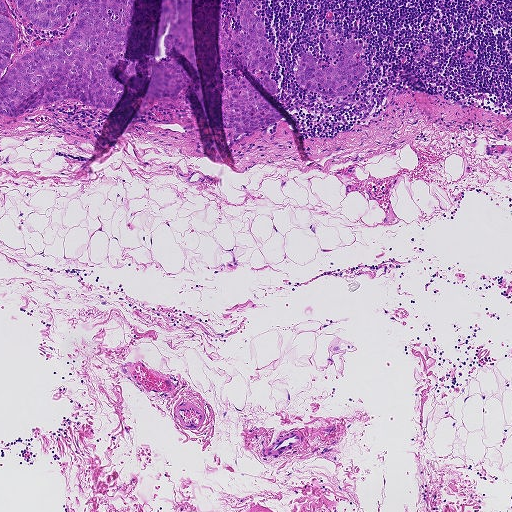
A 0.93-mm field of an H&E-stained sentinel lymph node from a breast-cancer patient (whole-slide image), shown at about 5×.
Question: Is there metastatic carcinoma in this field?
Answer: Yes.
Boundaries of three metastatic tumour regions, simplified and listed clockwise, largest first: region 1: (0, 0), (18, 34), (11, 57), (66, 36), (76, 12), (60, 25), (45, 31), (25, 18), (13, 0), (132, 0), (122, 53), (108, 71), (108, 78), (121, 87), (121, 95), (110, 107), (90, 107), (67, 99), (0, 112), (0, 78), (7, 67), (1, 72); region 2: (239, 0), (250, 0), (264, 23), (275, 54), (272, 70), (261, 73), (275, 82), (282, 103), (247, 60), (230, 56), (230, 62), (282, 117), (258, 132), (242, 133), (233, 132), (224, 118), (220, 69), (220, 13), (229, 14), (234, 31), (243, 32), (238, 26), (237, 9); region 3: (329, 37), (342, 44), (348, 39), (356, 40), (362, 49), (356, 53), (354, 57), (366, 67), (365, 74), (358, 80), (352, 94), (330, 96), (314, 94), (297, 85), (294, 78), (295, 70), (306, 49), (317, 60), (319, 67), (334, 66), (340, 51), (335, 57), (327, 56), (322, 50).
Tumour covers about 5% of the frame.

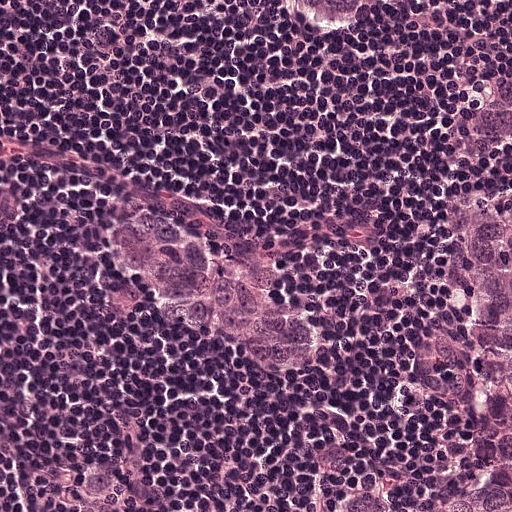
This is a crop of a whole-slide image: an H&E-stained breast-cancer sentinel lymph node section at roughly 20× magnification (the crop spans about 0.25 mm).
Question: Is there metastatic carcinoma in this field?
Answer: Yes.
Boundaries of two metastatic tumour regions, simplified and listed clockwise, largest first: region 1: (511, 58), (511, 511), (328, 511), (346, 468), (388, 452), (467, 446), (476, 414), (410, 385), (238, 363), (140, 325), (115, 302), (80, 210), (93, 198), (124, 198), (198, 210), (312, 296), (394, 293), (432, 242), (422, 110), (460, 72); region 2: (286, 0), (371, 0), (356, 20), (342, 29), (315, 28), (304, 14), (295, 9), (292, 4), (286, 2).
About 30% of the image area is annotated as tumour.

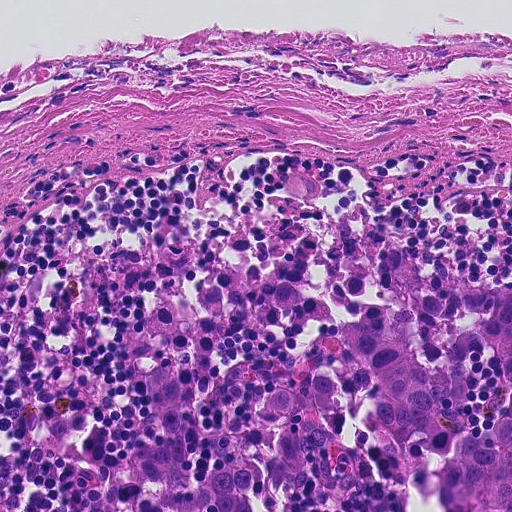
H&E-stained section of a sentinel lymph node (breast cancer), from a whole-slide image, viewed at about 20×: the field is about 0.23 mm across.
Question: Is there metastatic carcinoma in this field?
Answer: Yes.
Tumour region outline (a closed clockwise path, crop pixels): (402, 255), (435, 294), (511, 282), (511, 511), (438, 511), (420, 488), (118, 511), (154, 414), (142, 366), (166, 364), (182, 384), (196, 484), (300, 350), (304, 325), (266, 293), (364, 276), (384, 293), (376, 258).
Tumour covers about 25% of the frame.

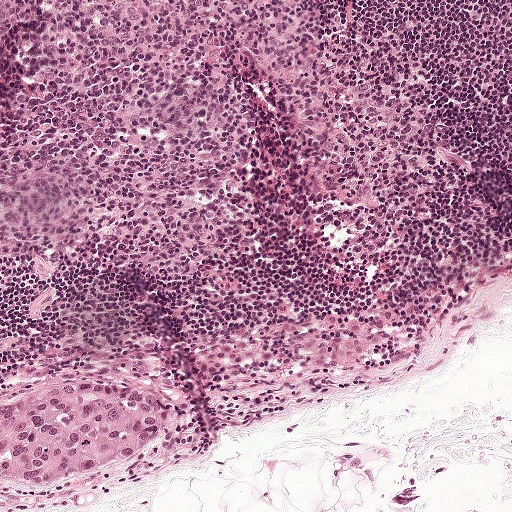
This is a crop of a whole-slide image: an H&E-stained breast-cancer sentinel lymph node section at roughly 10× magnification (the crop spans about 0.5 mm).
Question: Is there metastatic carcinoma in this field?
Answer: Yes.
The outlined metastatic tumour's edge, as a closed clockwise path of 10 points: (52, 379), (114, 384), (164, 402), (172, 415), (171, 431), (157, 453), (136, 470), (52, 502), (0, 500), (0, 394).
Tumour covers about 5% of the frame.